Question: 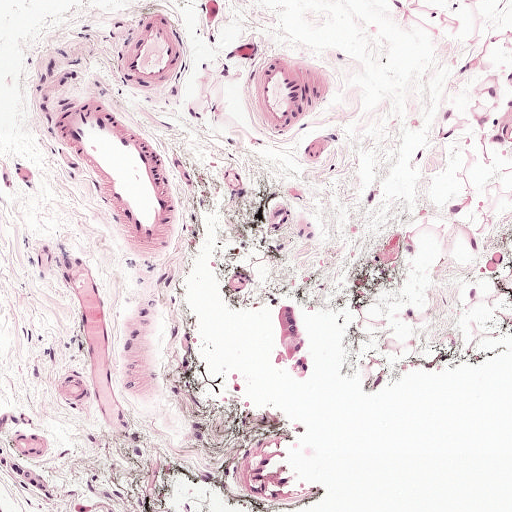
Which magnification is this H&E lymph node field most likely shown at?

Choices:
 (A) about 2.5×
 (B) about 5×
 (C) about 20×
 (D) about 40×
 (E) about 10×

Answer: (E) about 10×
Lymph node section stained with H&E, from a whole-slide image of a breast-cancer sentinel node. Magnification about 10×, about 0.5 mm across the frame.
The outlined metastatic tumour's edge, as a closed clockwise path of 10 points: (300, 301), (300, 321), (312, 359), (312, 378), (296, 381), (287, 369), (272, 367), (279, 344), (273, 311), (279, 305).
Tumour covers under 5% of the frame.